H&E-stained section of a sentinel lymph node (breast cancer), from a whole-slide image, viewed at about 20×: the field is about 0.23 mm across.
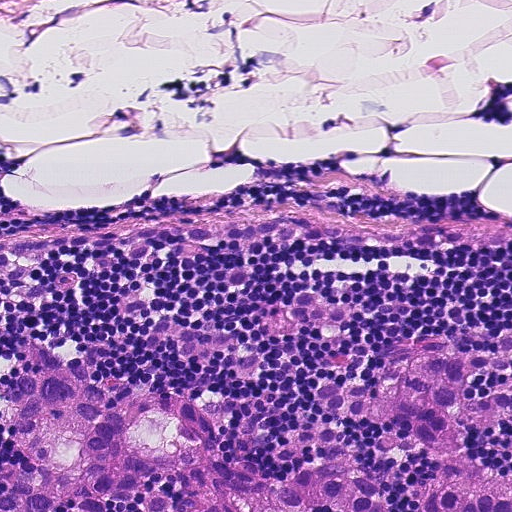
This field holds annotated metastatic tumour.
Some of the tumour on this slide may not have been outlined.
Boundaries of two metastatic tumour regions, simplified and listed clockwise, largest first: region 1: (306, 291), (411, 300), (392, 330), (291, 342), (236, 382), (268, 391), (429, 329), (464, 322), (490, 330), (511, 311), (511, 511), (0, 511), (0, 343), (28, 340), (92, 368), (140, 319), (244, 323); region 2: (263, 203), (511, 214), (511, 257), (422, 244), (246, 248), (178, 262), (66, 256), (40, 278), (57, 290), (40, 295), (0, 293), (0, 233).
The annotated tumour makes up about 45% of the crop.